Question: 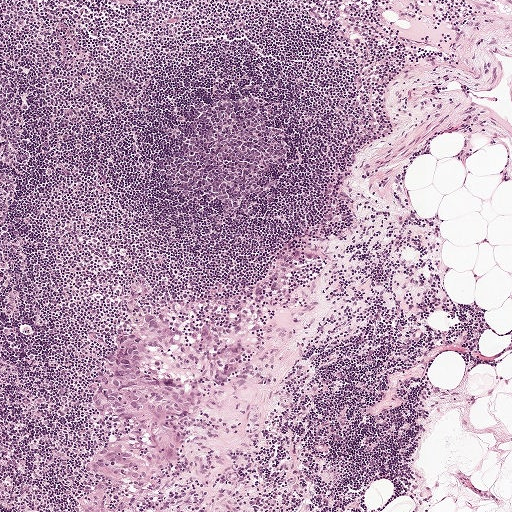
H&E-stained section of a sentinel lymph node (breast cancer), from a whole-slide image, viewed at about 5×: the field is about 1 mm across.
About how much of this crop is taken up by metastatic carcinoma?

Choices:
 (A) about 50% or more
 (B) about 5% or less
 (C) about 10% to 20%
 (D) none: no tumour is outlined
 (E) about 25% to 45%

Answer: (B) about 5% or less
About 5% of the field is tumour.
One metastatic tumour region; its boundary, reduced to 23 corners and listed clockwise: (160, 308), (181, 318), (210, 320), (224, 333), (238, 335), (244, 355), (236, 376), (202, 396), (186, 416), (184, 456), (162, 472), (140, 511), (83, 511), (78, 499), (85, 478), (95, 471), (89, 457), (116, 425), (115, 415), (96, 402), (100, 371), (115, 351), (128, 311).